Question: 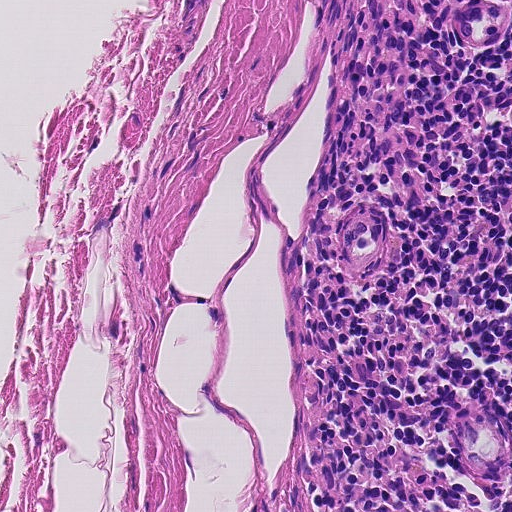
A 0.23-mm field of an H&E-stained sentinel lymph node from a breast-cancer patient (whole-slide image), shown at about 20×.
About how much of this crop is taken up by metastatic carcinoma?

Choices:
 (A) about 10% to 20%
 (B) about 50% or more
 (C) none: no tumour is outlined
 (D) about 25% to 45%
 (E) about 5% or less

Answer: (C) none: no tumour is outlined
No metastatic tumour is outlined in this field.